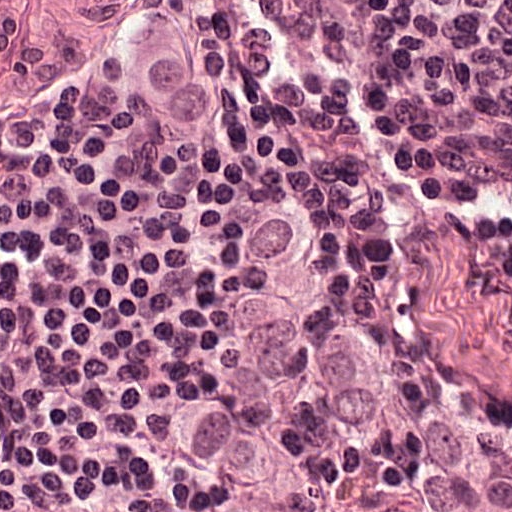
This is a crop of a whole-slide image: an H&E-stained breast-cancer sentinel lymph node section at roughly 40× magnification (the crop spans about 0.12 mm).
Tumour region outline (a closed clockwise path, crop pixels): (115, 1), (162, 7), (193, 29), (218, 88), (199, 160), (231, 194), (293, 213), (324, 238), (318, 320), (368, 329), (393, 363), (404, 441), (387, 466), (346, 485), (334, 511), (149, 511), (168, 413), (205, 323), (205, 266), (187, 201), (84, 120).
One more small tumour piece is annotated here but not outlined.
Tumour covers about 25% of the frame.